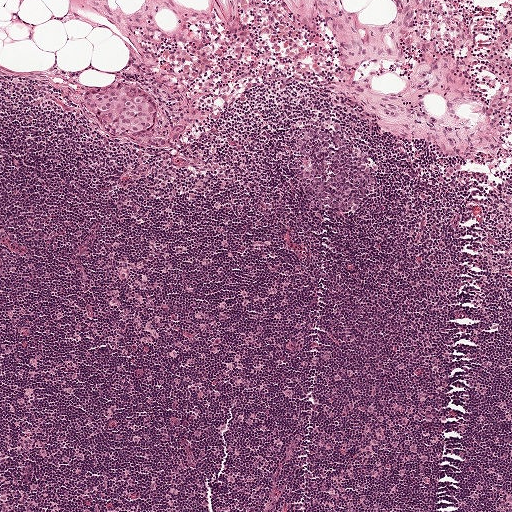
Lymph node section stained with H&E, from a whole-slide image of a breast-cancer sentinel node. Magnification about 5×, about 1 mm across the frame.
The outlined metastatic tumour's edge, as a closed clockwise path of 17 points: (123, 81), (152, 102), (157, 113), (153, 139), (167, 141), (166, 151), (155, 152), (145, 151), (137, 146), (132, 136), (115, 139), (99, 129), (95, 117), (90, 114), (79, 98), (84, 90), (98, 90).
Tumour covers under 5% of the frame.